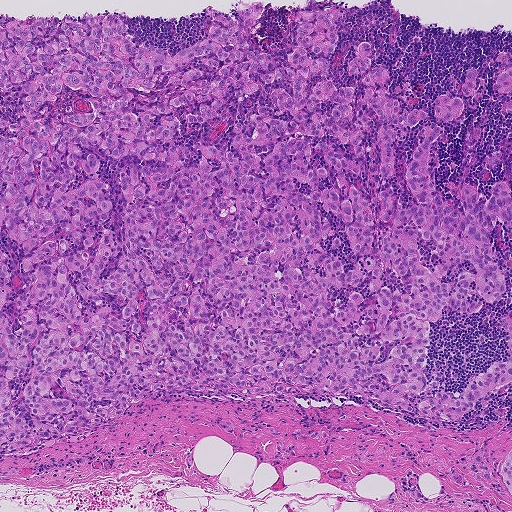
H&E-stained section of a sentinel lymph node (breast cancer), from a whole-slide image, viewed at about 5×: the field is about 0.93 mm across.
Metastatic tumour is annotated in this field.
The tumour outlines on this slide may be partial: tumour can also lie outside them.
Outlines of three tumour regions, largest first (closed clockwise paths, crop pixels): region 1: (264, 3), (252, 46), (284, 72), (293, 17), (337, 8), (335, 88), (358, 108), (363, 41), (391, 74), (376, 89), (427, 113), (394, 128), (398, 209), (435, 98), (477, 68), (428, 158), (464, 216), (448, 185), (485, 204), (510, 188), (491, 240), (508, 290), (430, 322), (409, 394), (420, 401), (456, 396), (508, 359), (508, 316), (511, 380), (452, 422), (160, 390), (5, 454), (0, 16), (110, 14), (172, 55); region 2: (511, 449), (511, 497), (501, 476), (500, 469), (502, 461), (507, 454); region 3: (511, 68), (511, 91), (504, 92), (496, 92), (494, 85), (497, 77), (503, 71).
The annotated tumour makes up about 65% of the crop.